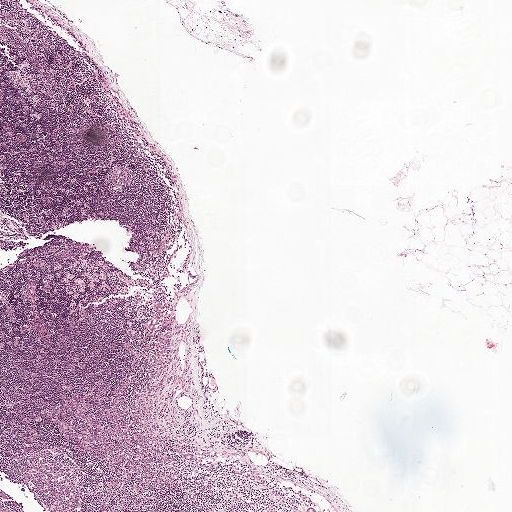
A 2.0-mm field of an H&E-stained sentinel lymph node from a breast-cancer patient (whole-slide image), shown at about 2.5×.
Question: Is there metastatic carcinoma in this field?
Answer: Yes.
Metastatic tumour outline, simplified to 22 points and listed clockwise in crop pixels (x, y): (158, 298), (176, 307), (181, 316), (172, 355), (145, 407), (144, 422), (190, 449), (196, 457), (195, 463), (186, 462), (154, 477), (144, 476), (132, 465), (96, 460), (50, 428), (45, 409), (58, 394), (102, 380), (119, 383), (136, 372), (147, 349), (152, 308).
Tumour covers about 5% of the frame.